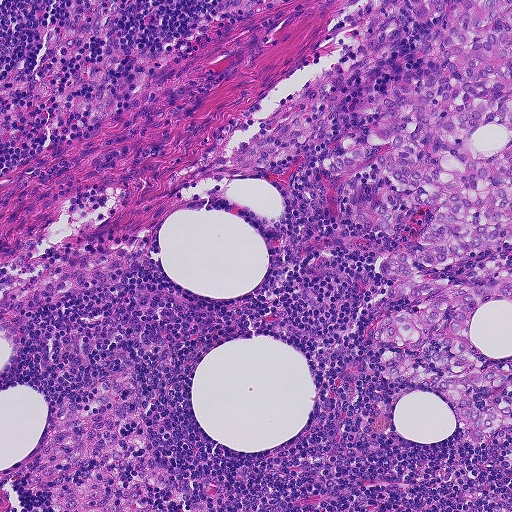
Lymph node section stained with H&E, from a whole-slide image of a breast-cancer sentinel node. Magnification about 10×, about 0.46 mm across the frame.
One metastatic tumour region; its boundary, reduced to 22 corners and listed clockwise: (411, 0), (511, 0), (511, 412), (481, 440), (381, 359), (444, 371), (366, 330), (424, 302), (388, 300), (401, 280), (376, 270), (430, 206), (394, 238), (362, 228), (350, 176), (316, 160), (370, 139), (383, 93), (444, 64), (416, 39), (447, 11), (416, 22).
About 20% of the image area is annotated as tumour.